H&E-stained section of a sentinel lymph node (breast cancer), from a whole-slide image, viewed at about 20×: the field is about 0.23 mm across.
Image:
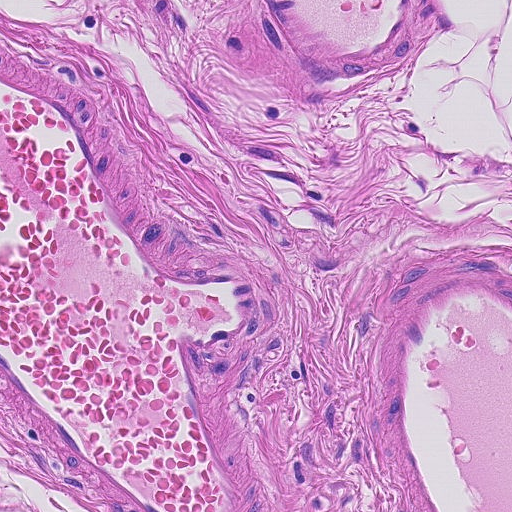
Question:
Does this lymph node field contain metastatic tumour?
Answer:
No. No metastatic tumour is outlined in this field.